Question: 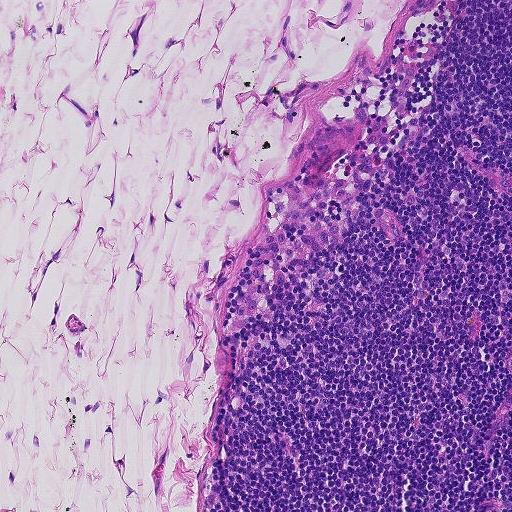
At roughly what magnification is this field shown?

Choices:
 (A) about 10×
 (B) about 2.5×
 (C) about 40×
 (D) about 20×
 (E) about 5×

Answer: (A) about 10×
H&E-stained section of a sentinel lymph node (breast cancer), from a whole-slide image, viewed at about 10×: the field is about 0.46 mm across.